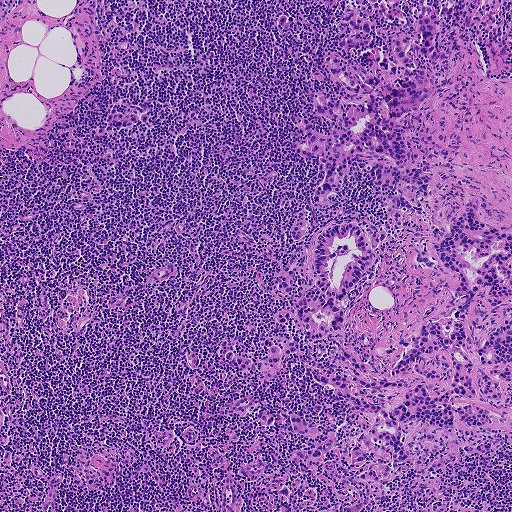
H&E-stained section of a sentinel lymph node (breast cancer), from a whole-slide image, viewed at about 5×: the field is about 0.93 mm across.
Three metastatic tumour regions, each outlined as a closed clockwise path in crop pixels (x, y), largest first: region 1: (116, 107), (120, 112), (127, 112), (132, 108), (144, 113), (149, 118), (144, 122), (112, 128), (106, 125), (106, 119), (112, 108); region 2: (290, 15), (294, 18), (294, 24), (290, 28), (284, 28), (279, 26), (276, 21), (280, 16); region 3: (511, 15), (511, 40), (506, 36), (504, 18).
One more annotated tumour region covers about 25% of the frame and lies mostly in its right half.
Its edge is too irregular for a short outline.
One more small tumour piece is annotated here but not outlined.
The annotated tumour makes up about 25% of the crop.